Image:
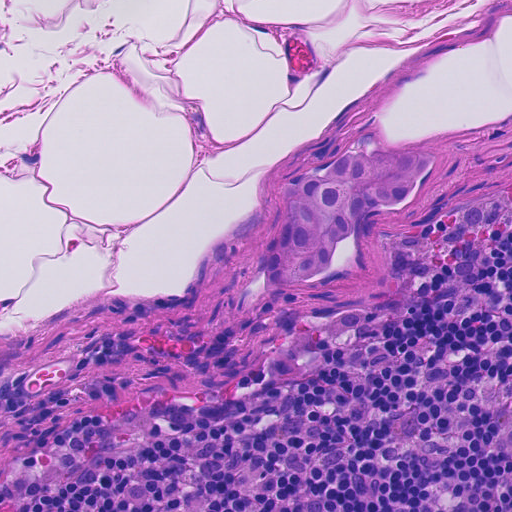
Lymph node section stained with H&E, from a whole-slide image of a breast-cancer sentinel node. Magnification about 20×, about 0.23 mm across the frame.
Question:
Show where the tumour is in this image.
Answer:
Tumour region outline (a closed clockwise path, crop pixels): (388, 144), (439, 152), (434, 172), (420, 179), (412, 200), (398, 210), (380, 210), (364, 222), (328, 272), (280, 288), (260, 284), (254, 274), (252, 254), (276, 203), (278, 176), (332, 164), (344, 152).
The annotated tumour makes up about 5% of the crop.

Image:
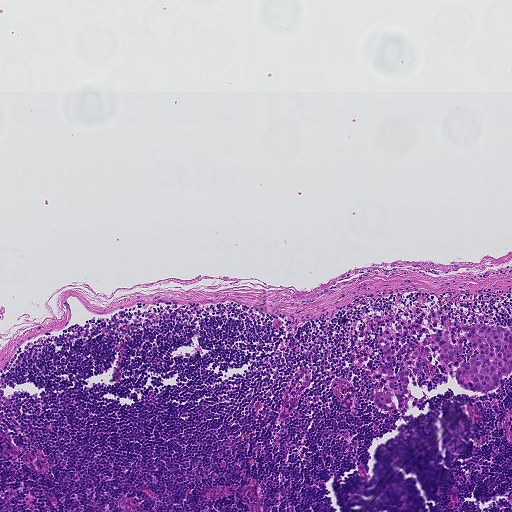
Lymph node section stained with H&E, from a whole-slide image of a breast-cancer sentinel node. Magnification about 5×, about 0.93 mm across the frame.
Question:
Show where the tumour is in this image.
Answer:
The outlined metastatic tumour's edge, as a closed clockwise path of 23 points: (446, 317), (454, 327), (511, 330), (511, 369), (498, 387), (487, 394), (456, 384), (451, 375), (408, 376), (413, 396), (425, 397), (420, 408), (396, 413), (378, 408), (373, 397), (384, 357), (381, 345), (391, 349), (395, 374), (421, 341), (412, 326), (442, 326), (440, 318).
About 5% of the image area is annotated as tumour.

Image:
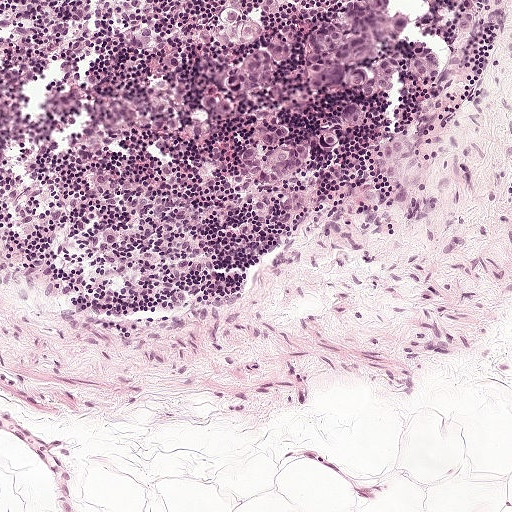
H&E-stained section of a sentinel lymph node (breast cancer), from a whole-slide image, viewed at about 10×: the field is about 0.5 mm across.
Question:
Show where the tumour is in this image.
Answer:
Five metastatic tumour regions, each outlined as a closed clockwise path in crop pixels (x, y), largest first: region 1: (283, 126), (294, 130), (296, 132), (290, 138), (289, 143), (294, 145), (304, 142), (309, 145), (312, 158), (312, 162), (303, 170), (288, 181), (272, 187), (255, 181), (250, 169), (242, 164), (245, 151), (251, 144), (262, 138), (266, 132); region 2: (275, 40), (284, 42), (292, 50), (292, 57), (275, 70), (267, 89), (258, 93), (232, 92), (224, 88), (225, 76), (246, 56), (268, 48); region 3: (224, 9), (238, 10), (256, 22), (260, 35), (255, 38), (252, 46), (233, 46), (220, 42), (216, 32), (218, 24), (223, 20), (220, 14); region 4: (391, 58), (401, 63), (398, 74), (397, 90), (385, 89), (381, 91), (376, 100), (373, 101), (368, 99), (362, 90), (356, 87), (350, 80), (352, 73), (358, 68), (362, 68), (367, 73), (368, 76), (374, 79), (382, 63); region 5: (422, 40), (440, 54), (442, 70), (437, 80), (432, 81), (415, 74), (414, 58), (418, 53), (416, 42).
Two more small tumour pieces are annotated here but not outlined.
About 5% of the image area is annotated as tumour.

Image:
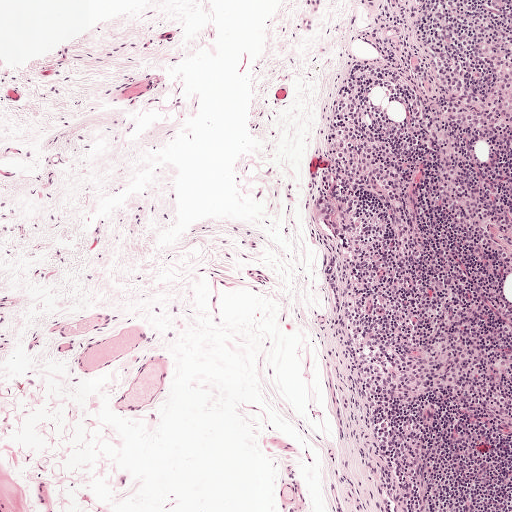
H&E-stained section of a sentinel lymph node (breast cancer), from a whole-slide image, viewed at about 5×: the field is about 1 mm across.
Question:
Show where the tumour is in this image.
Answer:
Metastatic tumour outline, simplified to 10 points and listed clockwise in crop pixels (x, y): (324, 192), (331, 194), (338, 202), (337, 218), (341, 232), (336, 235), (318, 222), (311, 209), (312, 201), (317, 195).
Tumour covers under 5% of the frame.